A 0.12-mm field of an H&E-stained sentinel lymph node from a breast-cancer patient (whole-slide image), shown at about 40×.
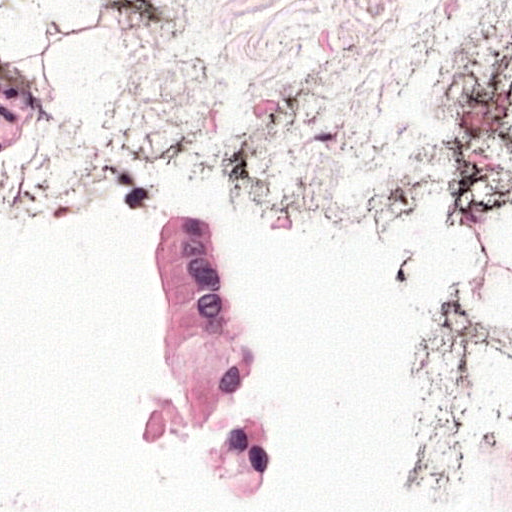
Tumour region outline (a closed clockwise path, crop pixels): (240, 195), (239, 274), (290, 427), (289, 502), (219, 511), (188, 466), (130, 458), (155, 367), (132, 235), (157, 211).
Tumour covers about 15% of the frame.